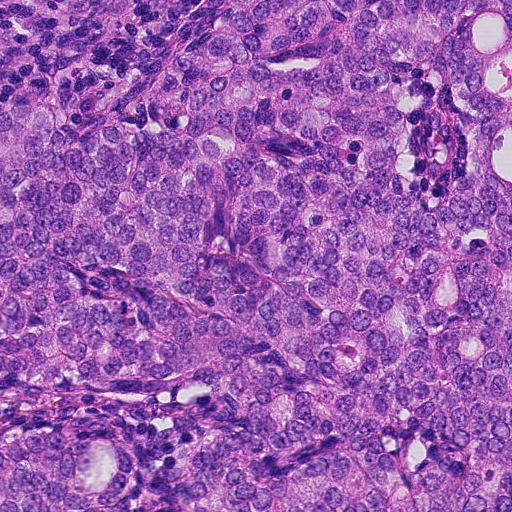
This is a crop of a whole-slide image: an H&E-stained breast-cancer sentinel lymph node section at roughly 20× magnification (the crop spans about 0.23 mm).
One metastatic tumour region; its boundary, reduced to 11 corners and listed clockwise: (511, 0), (511, 511), (0, 511), (0, 423), (96, 403), (156, 443), (190, 399), (0, 386), (0, 104), (112, 104), (228, 5).
The annotated tumour makes up about 90% of the crop.